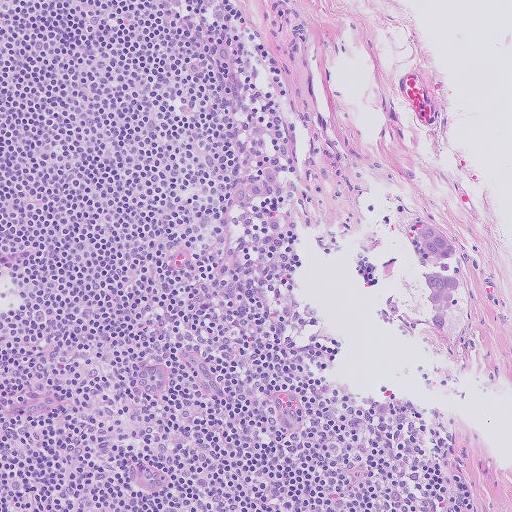
A 0.51-mm field of an H&E-stained sentinel lymph node from a breast-cancer patient (whole-slide image), shown at about 10×.
Question: Describe where the metastatic carcinoma lies in this crop.
Answer: Two metastatic tumour regions, each outlined as a closed clockwise path in crop pixels (x, y), largest first: region 1: (427, 274), (454, 276), (459, 279), (458, 286), (453, 291), (450, 305), (446, 310), (446, 324), (444, 330), (437, 328), (433, 321), (431, 307), (428, 301), (428, 287), (424, 281); region 2: (422, 221), (428, 224), (446, 239), (456, 253), (449, 262), (449, 270), (442, 272), (438, 262), (430, 261), (416, 237), (413, 231), (414, 224).
The annotated tumour makes up under 5% of the crop.